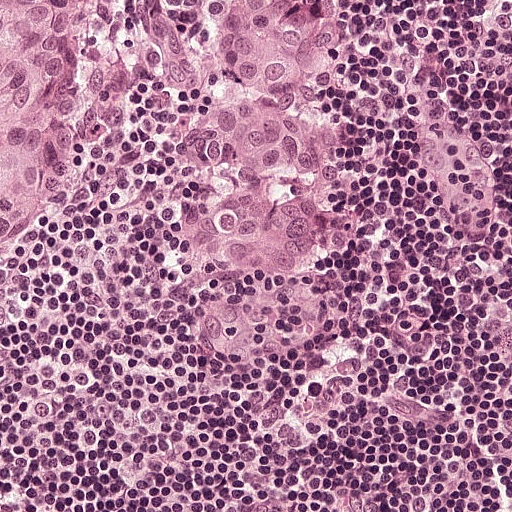
H&E-stained section of a sentinel lymph node (breast cancer), from a whole-slide image, viewed at about 20×: the field is about 0.25 mm across.
Question: Outline the metastatic carcinoma in this image, as closed paths of (x, y) pixel coordinates.
Answer: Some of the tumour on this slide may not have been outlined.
Outlines of three tumour regions, largest first (closed clockwise paths, crop pixels): region 1: (342, 0), (349, 16), (349, 60), (332, 88), (352, 136), (349, 168), (328, 182), (336, 260), (312, 332), (258, 357), (197, 347), (176, 266), (176, 190), (164, 138), (210, 71), (204, 24), (214, 2); region 2: (0, 0), (101, 0), (103, 46), (98, 86), (22, 248), (2, 306); region 3: (0, 394), (4, 394), (27, 428), (44, 440), (50, 454), (61, 462), (64, 474), (70, 476), (72, 485), (90, 505), (90, 510), (92, 510), (0, 511).
About 30% of the image area is annotated as tumour.